H&E-stained section of a sentinel lymph node (breast cancer), from a whole-slide image, viewed at about 10×: the field is about 0.5 mm across.
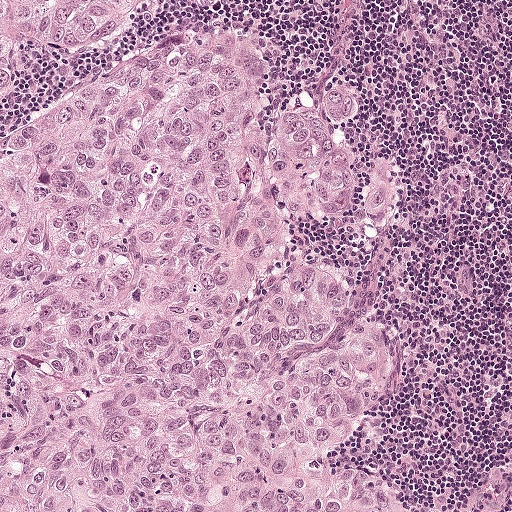
Outlines of two tumour regions, largest first (closed clockwise paths, crop pixels): region 1: (215, 29), (250, 29), (266, 49), (262, 133), (288, 106), (313, 113), (322, 92), (346, 94), (346, 194), (375, 164), (392, 221), (300, 218), (284, 256), (346, 285), (344, 322), (365, 321), (390, 361), (322, 462), (380, 482), (406, 509), (0, 511), (0, 140); region 2: (0, 0), (151, 0), (117, 35), (87, 52), (34, 53), (1, 106).
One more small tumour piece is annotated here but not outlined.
The annotated tumour makes up about 60% of the crop.